Lymph node section stained with H&E, from a whole-slide image of a breast-cancer sentinel node. Magnification about 2.5×, about 2.0 mm across the frame.
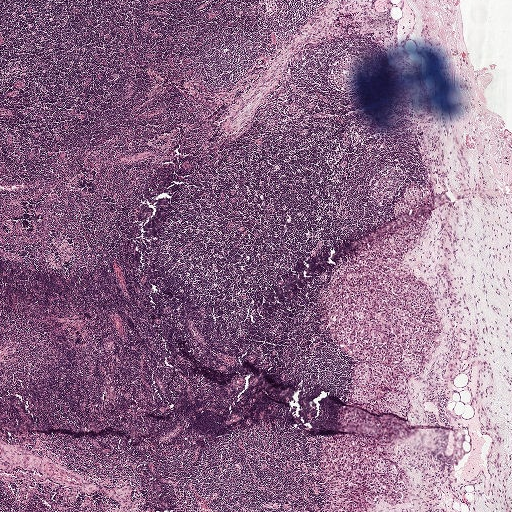
Boundaries of three metastatic tumour regions, simplified and listed clockwise, largest first: region 1: (430, 213), (427, 232), (401, 263), (399, 271), (427, 283), (439, 311), (440, 332), (435, 354), (421, 372), (407, 379), (406, 418), (362, 409), (351, 401), (355, 360), (334, 342), (325, 314), (330, 283), (342, 276), (353, 253); region 2: (331, 435), (349, 435), (382, 442), (386, 456), (400, 467), (408, 480), (408, 490), (401, 505), (391, 506), (380, 500), (366, 511), (326, 511), (327, 493), (320, 452), (323, 439); region 3: (414, 182), (418, 184), (423, 194), (422, 201), (418, 206), (410, 208), (400, 216), (394, 217), (396, 204), (401, 199), (402, 191).
About 10% of the image area is annotated as tumour.